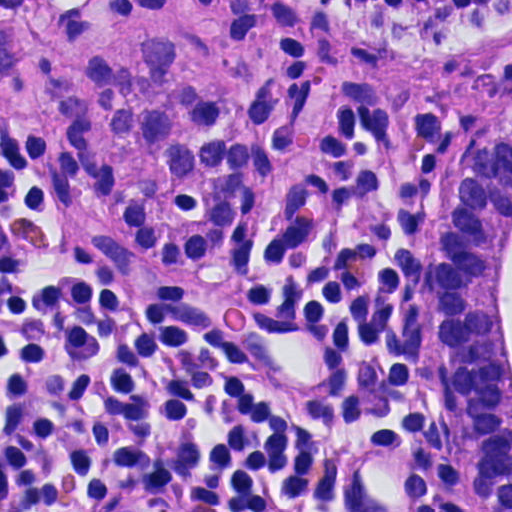
H&E-stained section of a sentinel lymph node (breast cancer), from a whole-slide image, viewed at about 40×: the field is about 0.12 mm across.
Boundaries of four metastatic tumour regions, simplified and listed clockwise, largest first: region 1: (137, 0), (173, 0), (201, 27), (264, 130), (264, 189), (227, 237), (177, 264), (122, 245), (84, 200), (48, 117), (71, 63), (109, 17); region 2: (511, 116), (511, 511), (478, 511), (453, 470), (434, 406), (431, 273), (444, 205), (474, 145); region 3: (299, 0), (511, 0), (511, 25), (426, 60), (364, 42); region 4: (0, 14), (22, 19), (32, 80), (0, 94).
About 30% of this field is tumour.